Question: 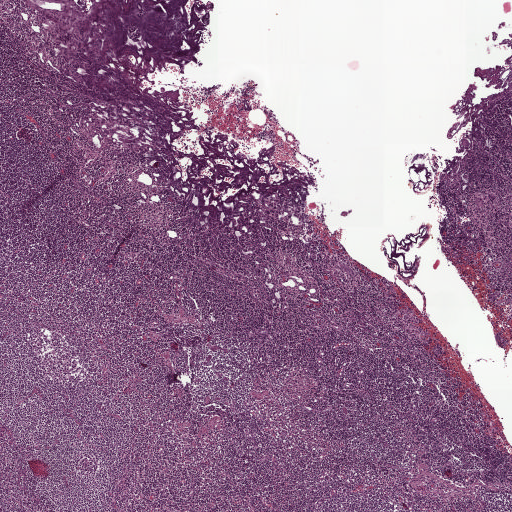
About what magnification does this crop show?

Choices:
 (A) about 10×
 (B) about 40×
 (C) about 20×
 (D) about 2.5×
 (E) about 5×

Answer: (D) about 2.5×
A 2.0-mm field of an H&E-stained sentinel lymph node from a breast-cancer patient (whole-slide image), shown at about 2.5×.